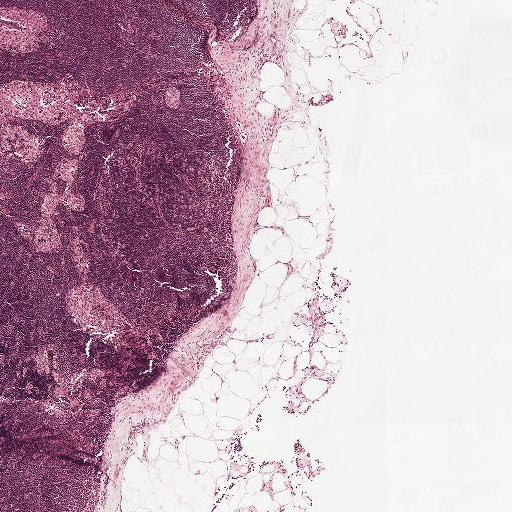
This is a crop of a whole-slide image: an H&E-stained breast-cancer sentinel lymph node section at roughly 2.5× magnification (the crop spans about 2.0 mm).
The outlined metastatic tumour's edge, as a closed clockwise path of 8 points: (174, 86), (180, 91), (180, 101), (179, 110), (172, 109), (166, 103), (164, 95), (167, 88).
Under 5% of this field is tumour.